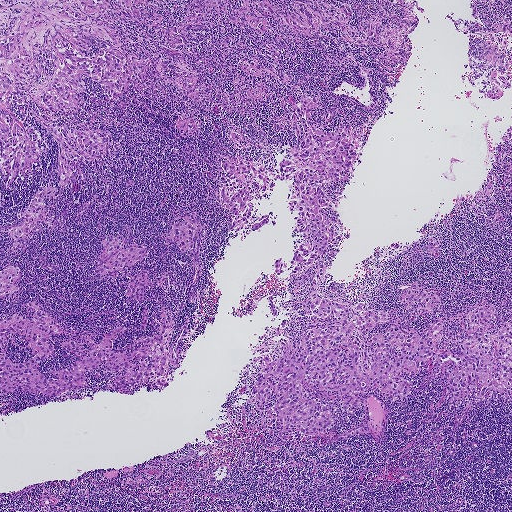
Lymph node section stained with H&E, from a whole-slide image of a breast-cancer sentinel node. Magnification about 2.5×, about 1.9 mm across the frame.
Boundaries of eight metastatic tumour regions, simplified and listed clockwise, largest first: region 1: (28, 301), (63, 332), (47, 339), (54, 347), (36, 366), (49, 379), (86, 355), (67, 353), (63, 341), (88, 350), (122, 324), (112, 348), (126, 354), (137, 339), (160, 334), (164, 312), (172, 324), (151, 349), (165, 342), (164, 350), (176, 349), (175, 367), (166, 359), (166, 386), (152, 370), (132, 385), (118, 385), (114, 376), (124, 368), (105, 370), (106, 358), (86, 369), (82, 388), (57, 396), (0, 387), (0, 320), (30, 317); region 2: (511, 18), (511, 38), (504, 32), (495, 33), (507, 39), (508, 43), (506, 45), (501, 44), (497, 46), (507, 58), (511, 48), (511, 64), (510, 64), (511, 68), (507, 68), (506, 73), (510, 75), (511, 84), (508, 88), (502, 87), (503, 95), (500, 98), (491, 99), (485, 92), (479, 94), (483, 85), (479, 83), (486, 80), (487, 70), (473, 82), (475, 87), (467, 81), (466, 76), (472, 69), (468, 62), (469, 38), (462, 33), (468, 28), (492, 29), (496, 20); region 3: (117, 238), (127, 240), (122, 249), (138, 245), (145, 248), (145, 252), (139, 261), (112, 276), (101, 275), (99, 272), (99, 264), (102, 260), (100, 256), (103, 246), (102, 242), (106, 241); region 4: (186, 214), (193, 216), (201, 224), (201, 228), (195, 277), (192, 271), (191, 248), (185, 252), (182, 251), (174, 239), (168, 241), (165, 239), (168, 228), (177, 221), (184, 220); region 5: (412, 283), (425, 292), (436, 292), (442, 300), (441, 305), (432, 310), (404, 307), (399, 299), (400, 294), (405, 291), (397, 290), (397, 287); region 6: (8, 265), (16, 266), (19, 268), (19, 272), (19, 277), (14, 284), (18, 290), (17, 294), (14, 297), (1, 298), (0, 271); region 7: (142, 271), (146, 273), (150, 284), (145, 289), (142, 300), (131, 297), (127, 298), (125, 296), (129, 280); region 8: (180, 116), (192, 118), (199, 124), (198, 132), (190, 137), (182, 136), (174, 125), (176, 119).
Two more tumour regions are annotated: one covers about 15% of the frame and lies mostly in its top left; one covers about 10% of the frame and lies mostly in its right half.
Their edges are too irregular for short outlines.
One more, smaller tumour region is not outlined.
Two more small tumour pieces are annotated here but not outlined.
Tumour covers about 30% of the frame.